A 0.5-mm field of an H&E-stained sentinel lymph node from a breast-cancer patient (whole-slide image), shown at about 10×.
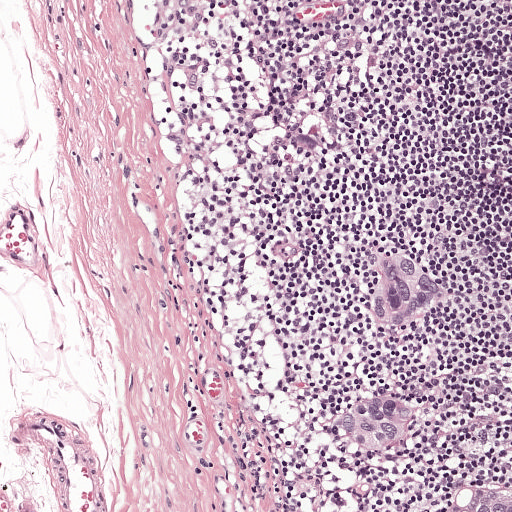
Outlines of four tumour regions, largest first (closed clockwise paths, crop pixels): region 1: (388, 384), (411, 392), (417, 403), (414, 429), (406, 442), (394, 450), (382, 451), (343, 450), (328, 438), (323, 424), (332, 411), (344, 400), (367, 390); region 2: (392, 250), (438, 276), (450, 286), (452, 301), (445, 312), (418, 328), (395, 327), (370, 314), (364, 302), (367, 291), (380, 259); region 3: (463, 478), (494, 480), (511, 478), (511, 511), (436, 511), (443, 496), (452, 482); region 4: (302, 131), (316, 134), (323, 144), (318, 151), (304, 151), (293, 144), (291, 132).
About 5% of the image area is annotated as tumour.